Question: 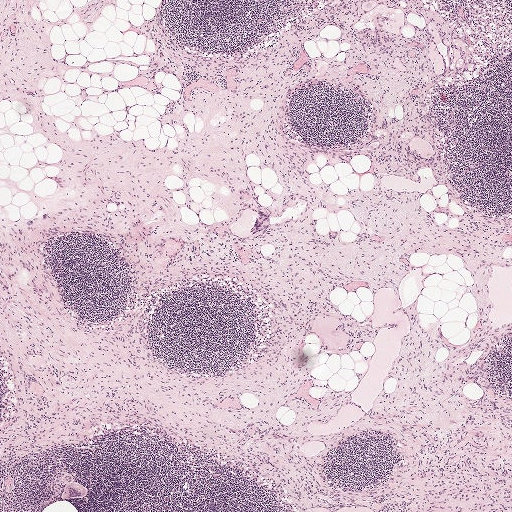
About what magnification does this crop show?

Choices:
 (A) about 5×
 (B) about 2.5×
 (C) about 10×
 (D) about 40×
 (E) about 20×

Answer: (B) about 2.5×
Lymph node section stained with H&E, from a whole-slide image of a breast-cancer sentinel node. Magnification about 2.5×, about 2.0 mm across the frame.